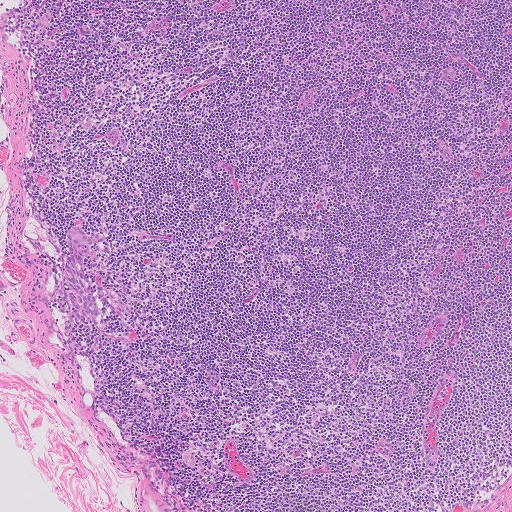
Lymph node section stained with H&E, from a whole-slide image of a breast-cancer sentinel node. Magnification about 5×, about 1.0 mm across the frame.
Tumour region outline (a closed clockwise path, crop pixels): (78, 224), (90, 233), (94, 240), (95, 249), (87, 263), (99, 309), (94, 324), (86, 326), (71, 321), (61, 299), (62, 274), (70, 226).
Under 5% of this field is tumour.